This is a crop of a whole-slide image: an H&E-stained breast-cancer sentinel lymph node section at roughly 10× magnification (the crop spans about 0.46 mm).
Image:
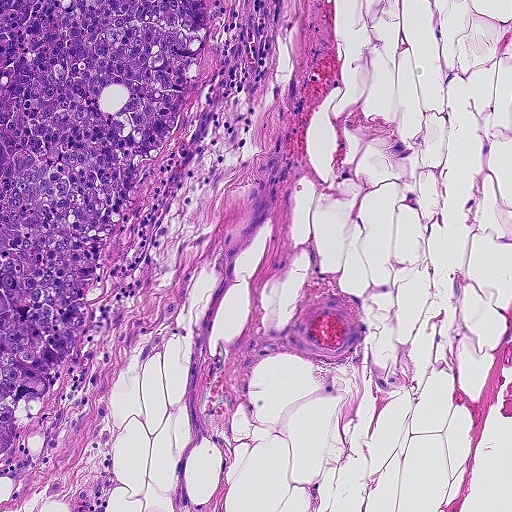
Question:
Where is the metastatic tumour in this field? Give each region's outline as (x, y) pixel points.
Answer:
Metastatic tumour outline, simplified to 7 points and listed clockwise in crop pixels (x, y): (0, 0), (213, 0), (173, 142), (136, 187), (103, 255), (80, 340), (0, 455).
About 20% of this field is tumour.